Question: 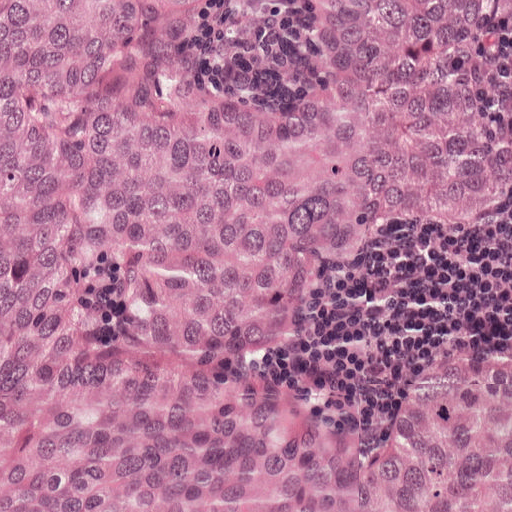
This is a crop of a whole-slide image: an H&E-stained breast-cancer sentinel lymph node section at roughly 20× magnification (the crop spans about 0.25 mm).
About how much of this crop is taken up by metastatic carcinoma?

Choices:
 (A) about 5% or less
 (B) about 10% to 20%
 (C) about 25% to 45%
 (D) about 50% or more
 (E) none: no tumour is outlined

Answer: (D) about 50% or more
About 90% of the field is tumour.
Tumour region outline (a closed clockwise path, crop pixels): (0, 0), (511, 0), (511, 213), (344, 262), (303, 374), (357, 436), (486, 336), (511, 347), (511, 511), (0, 511).